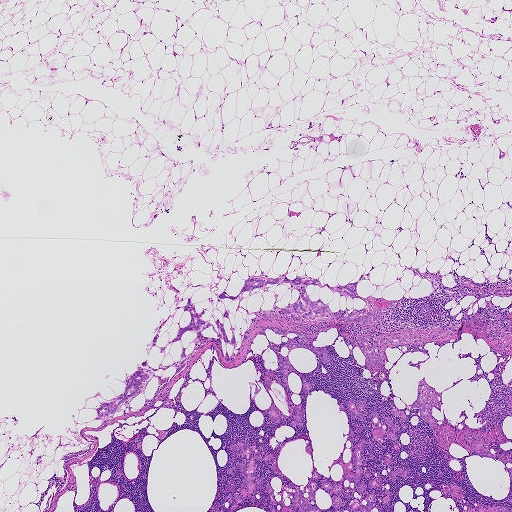
This is a crop of a whole-slide image: an H&E-stained breast-cancer sentinel lymph node section at roughly 2.5× magnification (the crop spans about 1.9 mm).
Eight metastatic tumour regions, each outlined as a closed clockwise path in crop pixels (x, y), largest first: region 1: (187, 297), (197, 312), (204, 310), (202, 319), (222, 334), (214, 321), (222, 323), (223, 313), (228, 310), (229, 319), (224, 317), (223, 326), (230, 340), (233, 331), (235, 356), (225, 361), (211, 342), (176, 375), (174, 367), (155, 371), (141, 363), (147, 359), (153, 368), (178, 361), (182, 347), (187, 347), (186, 355), (193, 349), (197, 333), (186, 331), (162, 353), (151, 347), (155, 336), (162, 347), (178, 328), (189, 324), (190, 313), (179, 306); region 2: (245, 439), (249, 445), (256, 443), (273, 457), (278, 472), (272, 471), (258, 459), (254, 479), (262, 475), (262, 486), (270, 484), (276, 511), (271, 511), (269, 509), (269, 496), (265, 487), (251, 494), (254, 500), (248, 496), (239, 503), (227, 502), (227, 496), (231, 492), (227, 488), (229, 481), (235, 483), (236, 493), (244, 478), (237, 468), (232, 474), (226, 472), (241, 461), (241, 459), (228, 462), (236, 454), (228, 449), (230, 445); region 3: (360, 439), (365, 440), (364, 462), (361, 468), (362, 473), (370, 471), (371, 476), (366, 478), (362, 475), (359, 483), (368, 485), (370, 480), (377, 477), (382, 486), (369, 487), (366, 494), (373, 492), (375, 497), (376, 497), (377, 500), (372, 503), (373, 505), (382, 509), (383, 511), (375, 508), (370, 511), (359, 511), (362, 506), (367, 505), (365, 495), (358, 492), (355, 482), (346, 478), (346, 475), (351, 470), (355, 474), (354, 450); region 4: (138, 365), (149, 376), (142, 382), (144, 385), (140, 391), (121, 403), (111, 414), (94, 419), (96, 415), (95, 408), (99, 407), (101, 403), (110, 401), (122, 393), (126, 386), (124, 381), (137, 370); region 5: (466, 433), (472, 435), (478, 436), (483, 438), (484, 433), (490, 435), (491, 438), (489, 442), (484, 447), (486, 449), (489, 450), (490, 451), (492, 453), (499, 453), (511, 448), (511, 492), (510, 478), (503, 463), (498, 460), (479, 456), (468, 449), (463, 434); region 6: (315, 472), (317, 473), (319, 475), (319, 478), (318, 481), (316, 482), (318, 486), (318, 488), (313, 491), (315, 493), (315, 498), (311, 502), (312, 504), (321, 509), (322, 511), (290, 511), (292, 510), (296, 510), (291, 504), (291, 501), (292, 498), (293, 496), (295, 490), (294, 487), (291, 487), (288, 483), (290, 482), (295, 483), (296, 486), (296, 491), (302, 491), (304, 488), (306, 487), (309, 488), (310, 482), (312, 479), (312, 474); region 7: (427, 387), (431, 391), (431, 394), (426, 395), (428, 400), (434, 399), (435, 401), (430, 410), (431, 413), (437, 422), (436, 429), (434, 430), (432, 430), (427, 421), (420, 418), (421, 408), (410, 408), (408, 404), (411, 404), (416, 398), (418, 393), (418, 395), (426, 393), (425, 388); region 8: (321, 480), (326, 480), (333, 485), (334, 483), (337, 483), (341, 485), (343, 492), (337, 495), (340, 496), (342, 501), (342, 503), (340, 508), (342, 511), (335, 511), (331, 499), (332, 496), (334, 495), (328, 493), (321, 486), (320, 483).
One more annotated tumour region covers about 5% of the frame and lies mostly in its bottom right.
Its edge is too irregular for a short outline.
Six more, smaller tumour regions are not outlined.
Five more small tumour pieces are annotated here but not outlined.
About 10% of the image area is annotated as tumour.